Question: 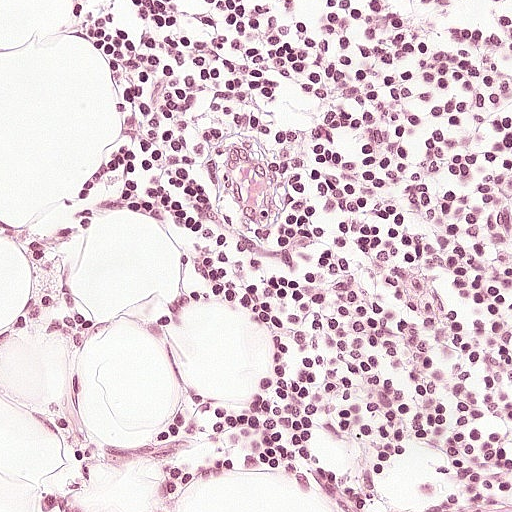
This is a crop of a whole-slide image: an H&E-stained breast-cancer sentinel lymph node section at roughly 20× magnification (the crop spans about 0.25 mm).
Roughly what share of this field is metastatic tumour?

Choices:
 (A) about 5% or less
 (B) about 10% to 20%
 (C) about 25% to 45%
 (D) none: no tumour is outlined
 (E) about 50% or more

Answer: (D) none: no tumour is outlined
No metastatic tumour is outlined in this field.